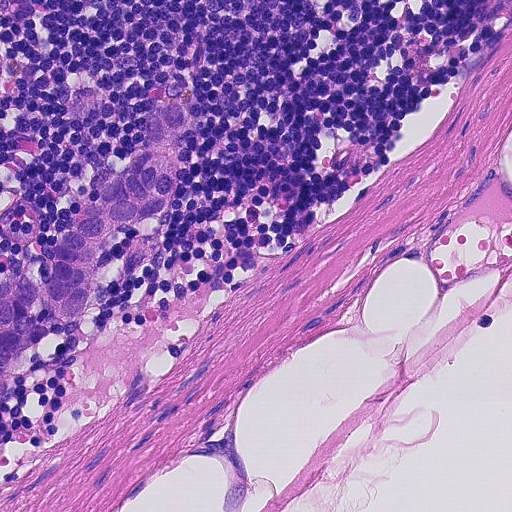
Lymph node section stained with H&E, from a whole-slide image of a breast-cancer sentinel node. Magnification about 20×, about 0.23 mm across the frame.
One metastatic tumour region; its boundary, reduced to 20 corners and listed clockwise: (170, 87), (193, 104), (181, 130), (176, 192), (104, 244), (88, 300), (70, 324), (42, 332), (32, 359), (4, 369), (0, 367), (0, 274), (9, 265), (36, 284), (53, 308), (52, 250), (68, 226), (132, 163), (144, 136), (148, 108).
About 5% of this field is tumour.